H&E-stained section of a sentinel lymph node (breast cancer), from a whole-slide image, viewed at about 10×: the field is about 0.5 mm across.
Image:
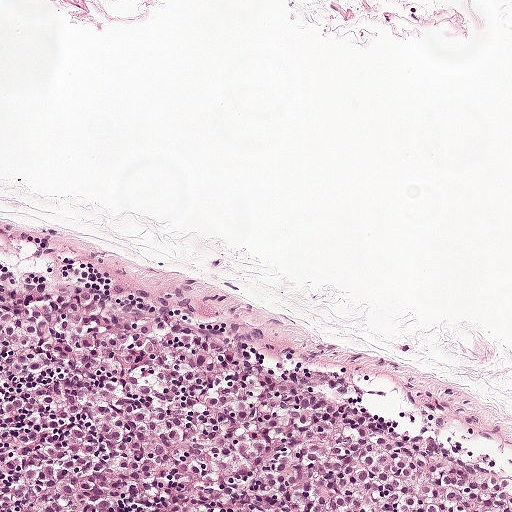
Question:
Does this lymph node field contain metastatic tumour?
Answer:
Yes.
The outlined metastatic tumour's edge, as a closed clockwise path of 6 points: (0, 255), (79, 274), (247, 360), (510, 436), (511, 511), (0, 511).
About 30% of this field is tumour.